Question: 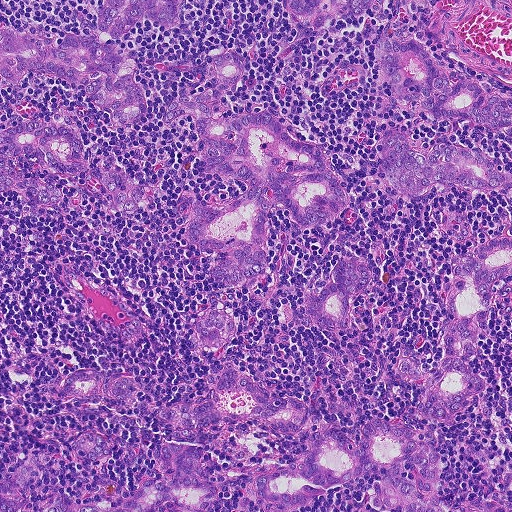
Lymph node section stained with H&E, from a whole-slide image of a breast-cancer sentinel node. Magnification about 10×, about 0.46 mm across the frame.
What fraction of the image area is metastatic tumour?

Choices:
 (A) about 25% to 45%
 (B) about 5% or less
 (C) about 10% to 20%
 (D) about 50% or more
 (E) none: no tumour is outlined

Answer: (A) about 25% to 45%
Outlines of the eight largest metastatic tumour regions, each a closed clockwise path in crop pixels (x, y), largest first: region 1: (233, 50), (242, 76), (222, 96), (229, 120), (270, 114), (320, 146), (349, 210), (311, 228), (279, 205), (264, 227), (270, 270), (216, 284), (214, 252), (189, 238), (191, 196), (218, 206), (246, 196), (246, 182), (204, 174), (194, 121), (162, 126), (162, 111), (209, 89), (210, 62); region 2: (392, 420), (437, 430), (443, 465), (440, 489), (452, 508), (474, 499), (509, 505), (511, 511), (380, 511), (368, 508), (368, 496), (387, 472), (376, 470), (363, 472), (300, 508), (261, 511), (256, 486), (262, 474), (306, 454), (316, 431), (340, 429), (356, 443), (367, 422); region 3: (105, 0), (180, 0), (176, 28), (164, 28), (144, 13), (112, 44), (136, 55), (141, 67), (136, 78), (144, 88), (146, 114), (136, 121), (111, 124), (88, 94), (54, 76), (29, 72), (7, 84), (0, 73), (0, 29), (54, 37), (92, 35), (97, 33), (100, 7); region 4: (511, 236), (511, 276), (491, 286), (489, 319), (471, 358), (465, 363), (472, 376), (486, 382), (482, 397), (444, 427), (418, 416), (414, 402), (422, 390), (413, 380), (399, 374), (400, 360), (426, 370), (439, 366), (446, 353), (442, 310), (456, 268), (474, 245); region 5: (54, 121), (68, 127), (92, 164), (120, 170), (133, 177), (143, 188), (143, 203), (133, 212), (120, 208), (90, 177), (62, 174), (24, 155), (11, 160), (22, 168), (61, 187), (64, 200), (51, 205), (37, 204), (11, 190), (0, 189), (0, 131), (26, 122); region 6: (395, 38), (410, 39), (432, 58), (438, 74), (452, 78), (466, 76), (480, 83), (486, 97), (511, 100), (511, 127), (486, 128), (472, 122), (458, 119), (444, 119), (430, 113), (420, 102), (402, 95), (390, 86), (382, 74), (383, 46); region 7: (393, 124), (406, 131), (413, 144), (424, 152), (436, 144), (451, 144), (478, 152), (511, 170), (511, 199), (502, 191), (446, 182), (432, 182), (422, 193), (408, 196), (395, 190), (387, 178), (384, 134); region 8: (231, 370), (260, 387), (270, 400), (285, 396), (301, 399), (311, 410), (304, 425), (291, 433), (276, 434), (264, 426), (276, 416), (229, 422), (198, 431), (182, 429), (152, 416), (156, 406), (202, 401), (213, 390), (217, 376).
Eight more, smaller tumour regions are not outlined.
About 35% of the field is tumour.